This is a crop of a whole-slide image: an H&E-stained breast-cancer sentinel lymph node section at roughly 20× magnification (the crop spans about 0.26 mm).
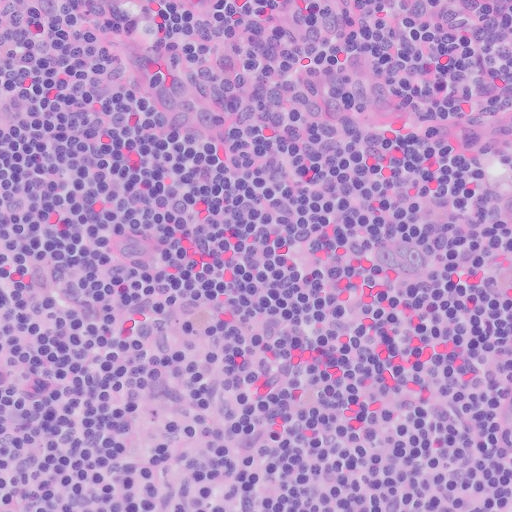
Tumour region outline (a closed clockwise path, crop pixels): (419, 0), (511, 0), (511, 40), (480, 27).
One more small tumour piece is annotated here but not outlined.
Tumour covers under 5% of the frame.